Lymph node section stained with H&E, from a whole-slide image of a breast-cancer sentinel node. Magnification about 40×, about 0.12 mm across the frame.
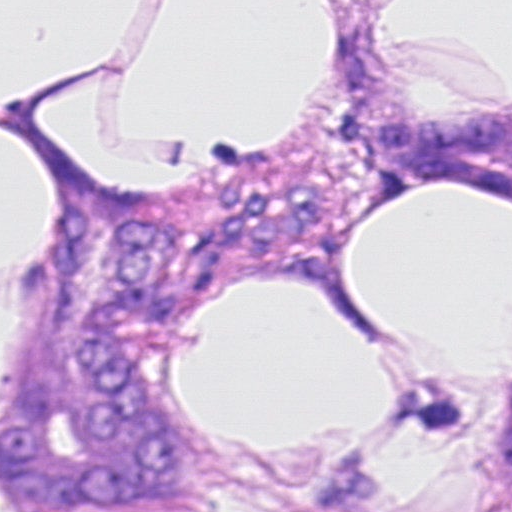
Two metastatic tumour regions, each outlined as a closed clockwise path in crop pixels (x, y), largest first: region 1: (360, 0), (402, 101), (446, 109), (511, 97), (511, 206), (475, 191), (402, 197), (362, 218), (343, 258), (354, 301), (431, 376), (474, 385), (511, 376), (511, 511), (307, 511), (321, 459), (393, 406), (399, 385), (308, 293), (263, 285), (221, 297), (200, 289), (200, 266), (219, 180), (236, 168), (326, 183), (328, 228), (372, 179), (370, 157), (354, 141), (317, 141), (311, 100), (331, 59), (333, 5); region 2: (89, 188), (148, 189), (190, 227), (180, 283), (151, 332), (162, 391), (193, 437), (181, 492), (125, 509), (10, 509), (0, 489), (0, 419), (45, 230).
The annotated tumour makes up about 40% of the crop.